Image:
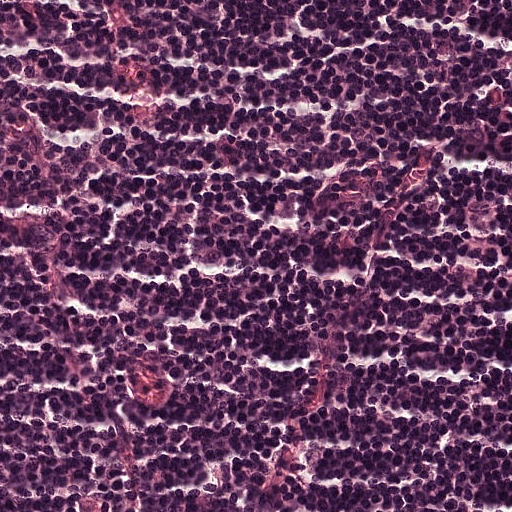
Lymph node section stained with H&E, from a whole-slide image of a breast-cancer sentinel node. Magnification about 20×, about 0.25 mm across the frame.
Question:
Does this lymph node field contain metastatic tumour?
Answer:
No: no metastatic tumour is outlined anywhere in this field.